H&E-stained section of a sentinel lymph node (breast cancer), from a whole-slide image, viewed at about 5×: the field is about 1 mm across.
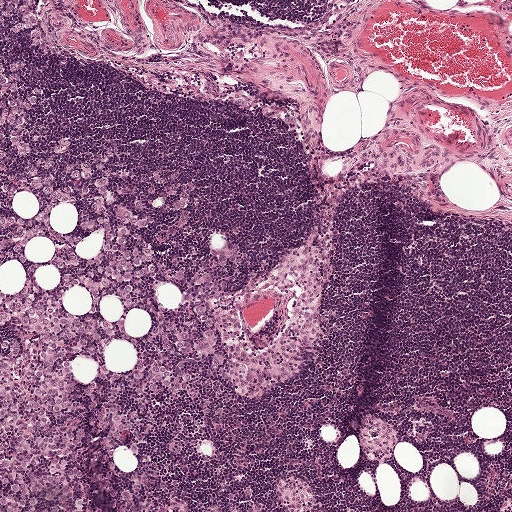
This field holds annotated metastatic tumour.
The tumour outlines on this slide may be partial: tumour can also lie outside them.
Outlines of two tumour regions, largest first (closed clockwise paths, crop pixels): region 1: (0, 59), (30, 98), (40, 146), (103, 177), (156, 254), (217, 292), (215, 370), (108, 459), (128, 474), (158, 472), (184, 509), (120, 511), (104, 472), (108, 395), (91, 380), (95, 362), (76, 356), (92, 511), (0, 511), (0, 289), (21, 294), (26, 270), (14, 259), (0, 267); region 2: (0, 0), (33, 0), (33, 16), (23, 33), (10, 33), (1, 30).
Region 1 encloses 10 non-tumour holes totalling about 10% of its area.
About 20% of the image area is annotated as tumour.